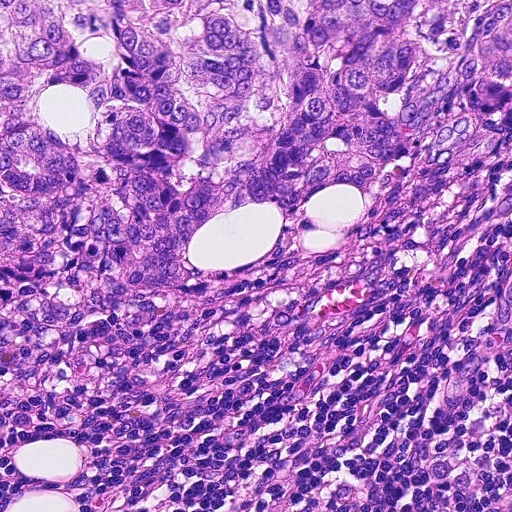
A 0.23-mm field of an H&E-stained sentinel lymph node from a breast-cancer patient (whole-slide image), shown at about 20×.
The outlined metastatic tumour's edge, as a closed clockwise path of 21 points: (0, 0), (511, 0), (511, 73), (476, 72), (462, 52), (420, 42), (412, 91), (429, 103), (418, 134), (374, 175), (282, 209), (203, 221), (184, 274), (166, 282), (127, 287), (116, 269), (132, 233), (108, 205), (89, 205), (44, 270), (0, 261).
Tumour covers about 35% of the frame.